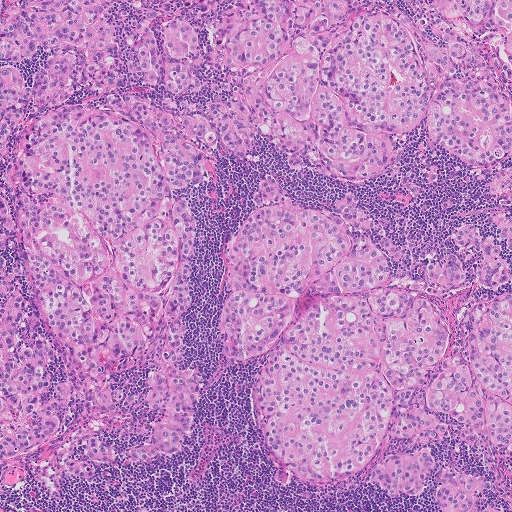
H&E-stained section of a sentinel lymph node (breast cancer), from a whole-slide image, viewed at about 5×: the field is about 1.0 mm across.
Metastatic tumour outline, simplified to 23 points and listed clockwise in crop pixels (x, y): (0, 0), (511, 0), (511, 511), (273, 478), (214, 332), (219, 246), (262, 173), (306, 204), (362, 204), (390, 253), (418, 258), (482, 208), (444, 171), (416, 172), (437, 144), (409, 141), (367, 181), (257, 154), (210, 181), (185, 334), (214, 381), (201, 438), (6, 502).
Tumour covers about 85% of the frame.